Lymph node section stained with H&E, from a whole-slide image of a breast-cancer sentinel node. Magnification about 10×, about 0.5 mm across the frame.
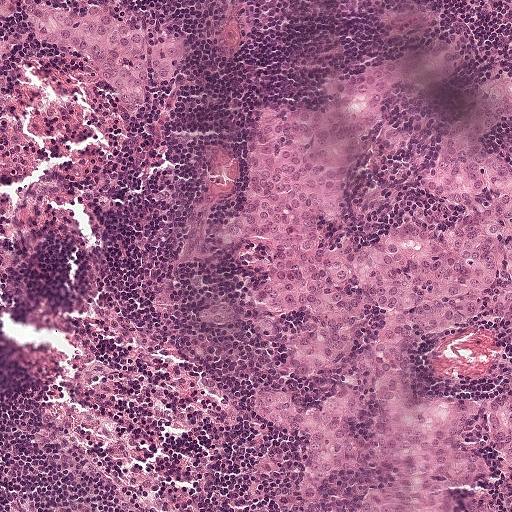
Question: Show where the tumour is in this image.
Answer: Outlines of three tumour regions, largest first (closed clockwise paths, crop pixels): region 1: (448, 42), (454, 77), (384, 107), (407, 148), (351, 167), (336, 208), (352, 244), (444, 227), (460, 217), (417, 182), (475, 87), (511, 71), (511, 328), (420, 344), (407, 383), (467, 402), (458, 444), (484, 462), (495, 511), (349, 511), (384, 476), (367, 402), (358, 450), (322, 499), (295, 502), (300, 448), (258, 429), (240, 393), (331, 397), (381, 307), (331, 366), (275, 365), (311, 325), (258, 311), (263, 247), (222, 236), (248, 120), (271, 98), (319, 104), (365, 54); region 2: (26, 0), (54, 2), (77, 16), (89, 6), (95, 6), (145, 40), (178, 38), (181, 51), (176, 71), (163, 81), (143, 83), (140, 110), (130, 116), (122, 116), (82, 56), (42, 44), (26, 29), (20, 6); region 3: (511, 370), (511, 468), (490, 453), (482, 426), (484, 408), (487, 400), (498, 388), (509, 382).
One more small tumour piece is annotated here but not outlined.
Tumour covers about 35% of the frame.